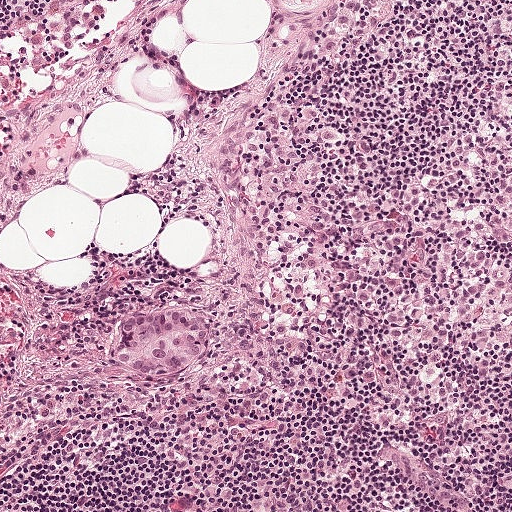
H&E-stained section of a sentinel lymph node (breast cancer), from a whole-slide image, viewed at about 10×: the field is about 0.5 mm across.
One metastatic tumour region; its boundary, reduced to 12 corners and listed clockwise: (164, 312), (178, 312), (206, 321), (212, 330), (210, 358), (206, 364), (162, 387), (123, 384), (110, 379), (101, 368), (100, 356), (124, 313).
Tumour covers about 5% of the frame.